Question: 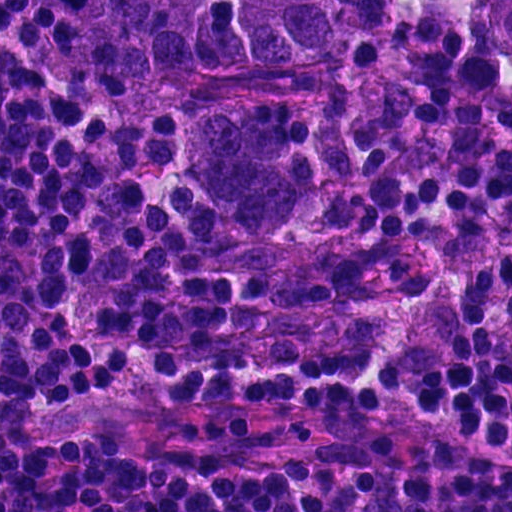
At roughly what magnification is this field shown?

Choices:
 (A) about 5×
 (B) about 20×
 (C) about 2.5×
 (D) about 40×
 (E) about 10×

Answer: (D) about 40×
This is a crop of a whole-slide image: an H&E-stained breast-cancer sentinel lymph node section at roughly 40× magnification (the crop spans about 0.12 mm).
Three metastatic tumour regions, each outlined as a closed clockwise path in crop pixels (x, y), largest first: region 1: (22, 0), (404, 0), (334, 49), (228, 81), (112, 83), (54, 73), (21, 23); region 2: (243, 101), (275, 106), (295, 132), (296, 166), (316, 193), (306, 225), (283, 250), (218, 227), (174, 170), (173, 138), (192, 111); region 3: (475, 0), (511, 0), (511, 53), (481, 33).
About 15% of the image area is annotated as tumour.